Image:
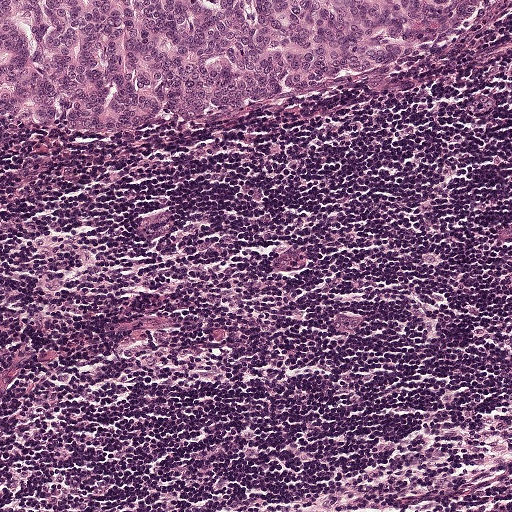
Lymph node section stained with H&E, from a whole-slide image of a breast-cancer sentinel node. Magnification about 10×, about 0.5 mm across the frame.
Question:
Is any metastatic breast cancer visible in this crop?
Answer:
Yes.
One metastatic tumour region; its boundary, reduced to 6 corners and listed clockwise: (0, 0), (511, 0), (502, 17), (232, 131), (158, 144), (3, 145).
The annotated tumour makes up about 20% of the crop.